H&E-stained section of a sentinel lymph node (breast cancer), from a whole-slide image, viewed at about 2.5×: the field is about 1.9 mm across.
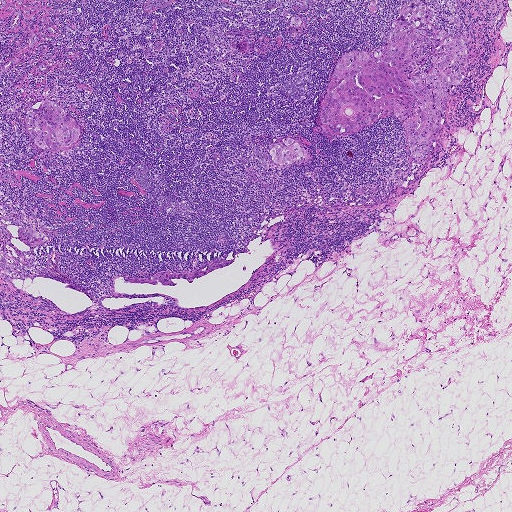
Five metastatic tumour regions, each outlined as a closed clockwise path in crop pixels (x, y), largest first: region 1: (414, 0), (424, 3), (430, 22), (466, 46), (467, 62), (463, 77), (450, 94), (444, 135), (422, 163), (414, 161), (404, 131), (393, 115), (340, 136), (321, 130), (319, 109), (340, 56), (350, 50), (380, 48), (393, 21); region 2: (47, 100), (58, 105), (76, 121), (79, 136), (71, 146), (42, 149), (29, 136), (25, 120), (27, 111), (34, 104); region 3: (285, 137), (295, 139), (306, 149), (307, 153), (306, 158), (302, 161), (287, 165), (272, 163), (268, 154), (269, 149); region 4: (230, 259), (233, 259), (230, 264), (227, 265), (215, 269), (207, 274), (195, 278), (191, 283), (188, 282), (185, 279), (182, 278), (173, 278), (170, 280), (175, 285), (163, 285), (161, 283), (158, 282), (156, 285), (152, 285), (147, 283), (141, 284), (125, 282), (122, 277), (146, 277), (160, 272), (166, 271), (172, 274), (182, 274), (194, 273), (216, 263); region 5: (30, 227), (46, 235), (47, 241), (38, 246), (29, 247), (18, 238), (19, 230).
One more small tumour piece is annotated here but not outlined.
About 5% of the image area is annotated as tumour.